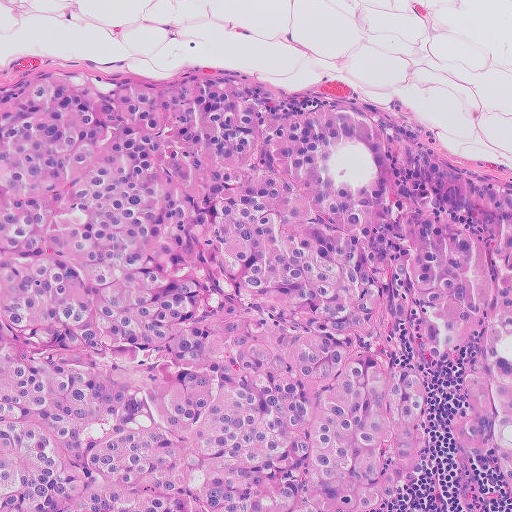
This is a crop of a whole-slide image: an H&E-stained breast-cancer sentinel lymph node section at roughly 10× magnification (the crop spans about 0.51 mm).
Tumour region outline (a closed clockwise path, crop pixels): (0, 60), (219, 69), (328, 90), (430, 131), (511, 186), (511, 494), (443, 374), (456, 428), (440, 483), (404, 511), (0, 511).
Tumour covers about 80% of the frame.